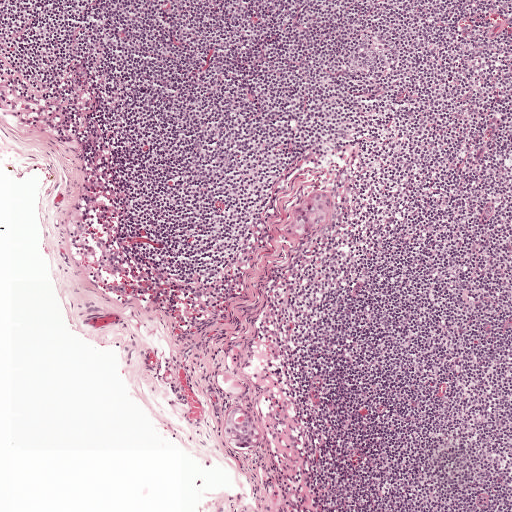
H&E-stained section of a sentinel lymph node (breast cancer), from a whole-slide image, viewed at about 5×: the field is about 1 mm across.
Two metastatic tumour regions, each outlined as a closed clockwise path in crop pixels (x, y), largest first: region 1: (236, 405), (259, 415), (264, 433), (254, 449), (235, 453), (222, 439), (224, 420); region 2: (324, 190), (330, 193), (332, 204), (332, 217), (323, 228), (304, 237), (294, 237), (284, 230), (296, 206).
Under 5% of this field is tumour.